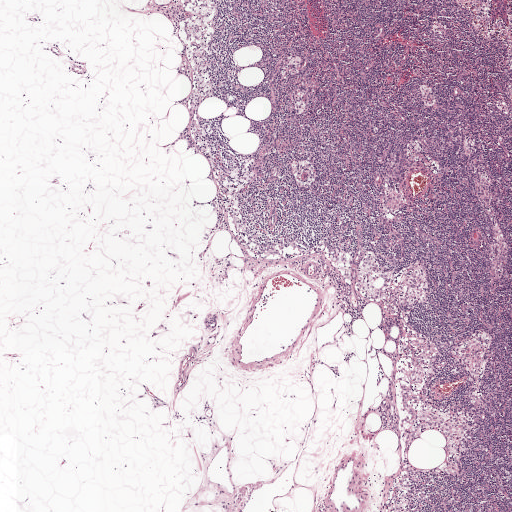
A 2.0-mm field of an H&E-stained sentinel lymph node from a breast-cancer patient (whole-slide image), shown at about 2.5×.